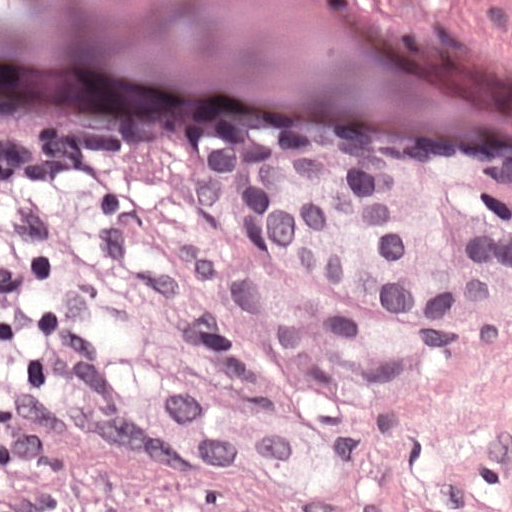
Lymph node section stained with H&E, from a whole-slide image of a breast-cancer sentinel node. Magnification about 40×, about 0.12 mm across the frame.
Metastatic tumour outline, simplified to 7 points and listed clockwise in crop pixels (x, y): (292, 104), (426, 106), (511, 126), (511, 392), (389, 511), (149, 511), (15, 385).
About 55% of this field is tumour.